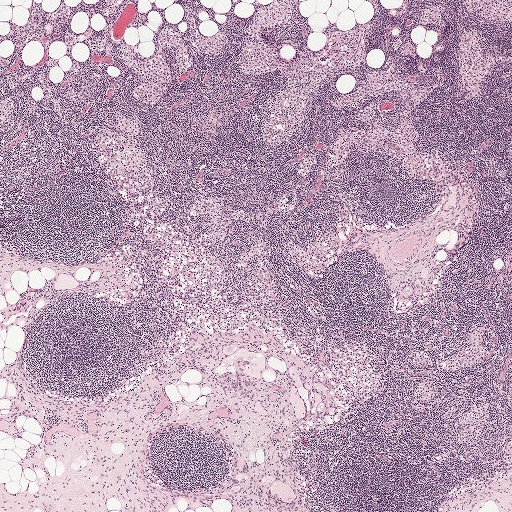
A 2.0-mm field of an H&E-stained sentinel lymph node from a breast-cancer patient (whole-slide image), shown at about 2.5×.